Question: 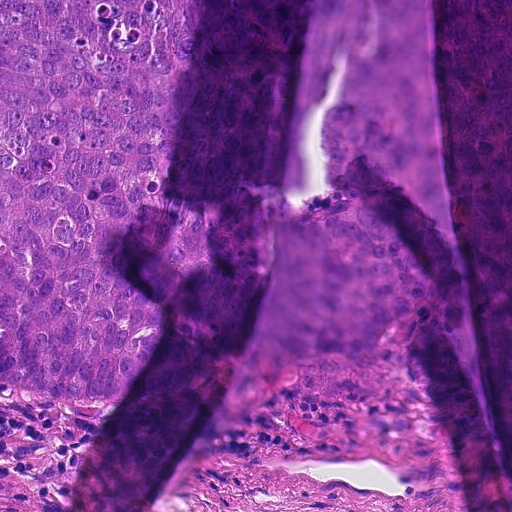
H&E-stained section of a sentinel lymph node (breast cancer), from a whole-slide image, viewed at about 20×: the field is about 0.23 mm across.
Roughly what share of this field is metastatic tumour?

Choices:
 (A) about 50% or more
 (B) about 10% to 20%
 (C) about 5% or less
 (D) about 25% to 45%
 (E) none: no tumour is outlined

Answer: (B) about 10% to 20%
About 20% of the field is tumour.
Metastatic tumour outline, simplified to 10 points and listed clockwise in crop pixels (x, y): (0, 0), (189, 0), (160, 116), (156, 178), (97, 250), (98, 280), (152, 314), (151, 345), (108, 393), (0, 385).